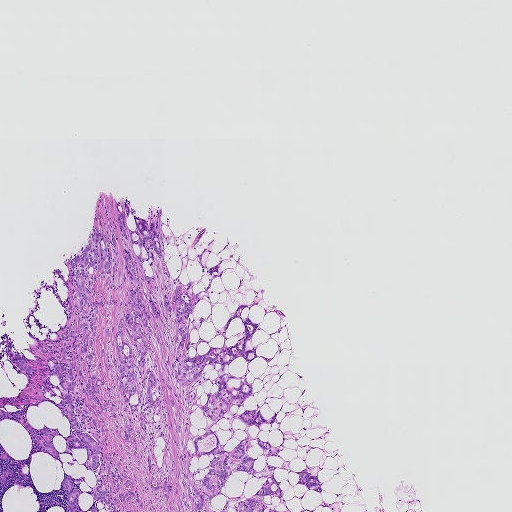
A 1.9-mm field of an H&E-stained sentinel lymph node from a breast-cancer patient (whole-slide image), shown at about 2.5×.
Question: Show where the tumour is in this image.
Answer: Boundaries of two metastatic tumour regions, simplified and listed clockwise, largest first: region 1: (108, 200), (131, 230), (161, 207), (196, 294), (214, 240), (223, 273), (189, 315), (208, 341), (188, 354), (235, 344), (241, 319), (215, 327), (244, 304), (260, 356), (228, 364), (254, 397), (216, 423), (206, 365), (190, 430), (229, 452), (231, 414), (279, 411), (280, 425), (248, 431), (280, 427), (285, 440), (278, 455), (283, 460), (251, 440), (254, 468), (324, 469), (321, 493), (274, 470), (289, 511), (68, 511), (60, 461), (0, 417), (25, 406), (8, 352), (70, 325); region 2: (322, 500), (325, 502), (328, 503), (341, 501), (344, 502), (344, 503), (342, 505), (341, 509), (341, 511), (332, 511), (330, 509), (327, 507), (324, 507), (320, 506), (320, 503).
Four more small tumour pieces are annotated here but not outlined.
About 20% of the image area is annotated as tumour.